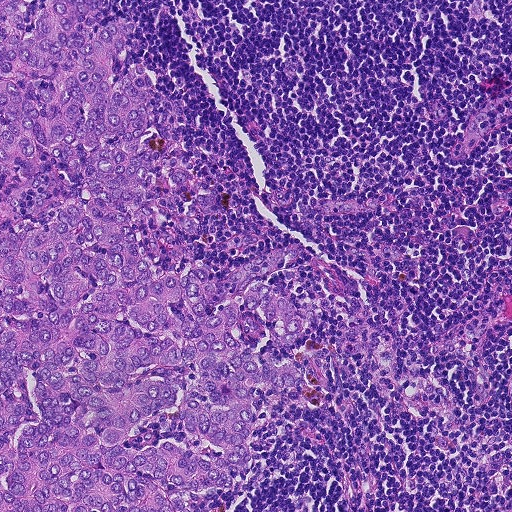
H&E-stained section of a sentinel lymph node (breast cancer), from a whole-slide image, viewed at about 10×: the field is about 0.46 mm across.
The outlined metastatic tumour's edge, as a closed clockwise path of 23 points: (0, 0), (117, 0), (167, 94), (186, 77), (188, 122), (171, 136), (223, 196), (197, 217), (199, 236), (273, 236), (196, 261), (224, 276), (295, 242), (313, 251), (324, 323), (257, 349), (279, 362), (323, 346), (337, 388), (280, 432), (250, 494), (218, 508), (0, 511).
About 45% of this field is tumour.